Image:
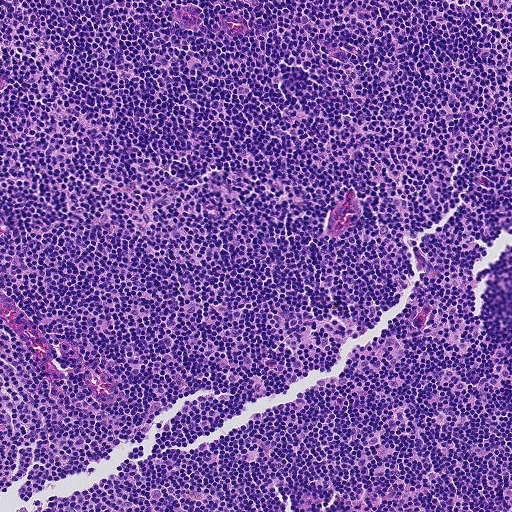
A 0.46-mm field of an H&E-stained sentinel lymph node from a breast-cancer patient (whole-slide image), shown at about 10×.
Question:
Is any metastatic breast cancer visible in this crop?
Answer:
No. No metastatic tumour is outlined in this field.